This is a crop of a whole-slide image: an H&E-stained breast-cancer sentinel lymph node section at roughly 20× magnification (the crop spans about 0.25 mm).
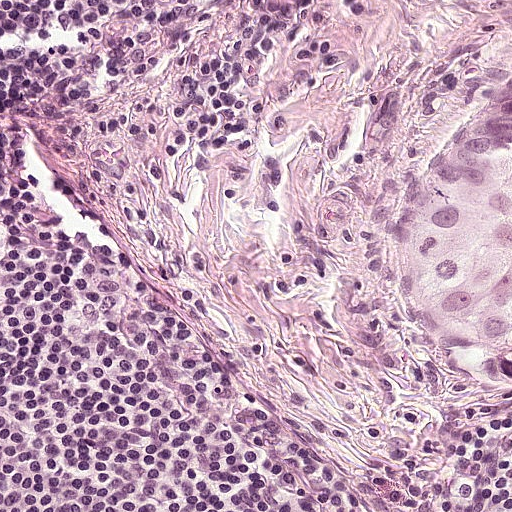
Question: Does this lymph node field contain metastatic tumour?
Answer: Yes.
Metastatic tumour outline, simplified to 9 points and listed clockwise in crop pixels (x, y): (510, 80), (511, 400), (473, 387), (444, 358), (418, 278), (418, 230), (426, 205), (453, 180), (487, 108).
About 10% of this field is tumour.